Image:
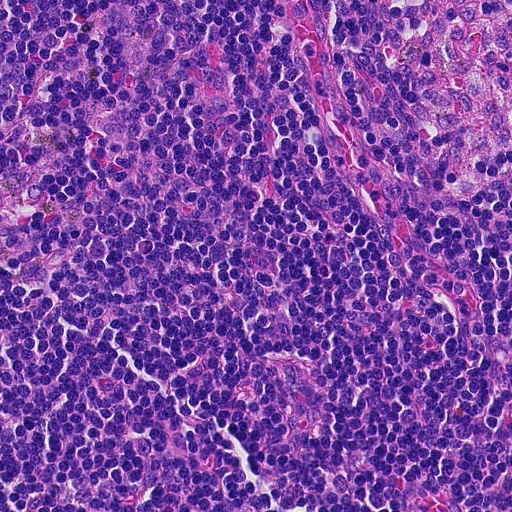
H&E-stained section of a sentinel lymph node (breast cancer), from a whole-slide image, viewed at about 20×: the field is about 0.23 mm across.
Question:
Is any metastatic breast cancer visible in this crop?
Answer:
No. No metastatic tumour is outlined in this field.